Image:
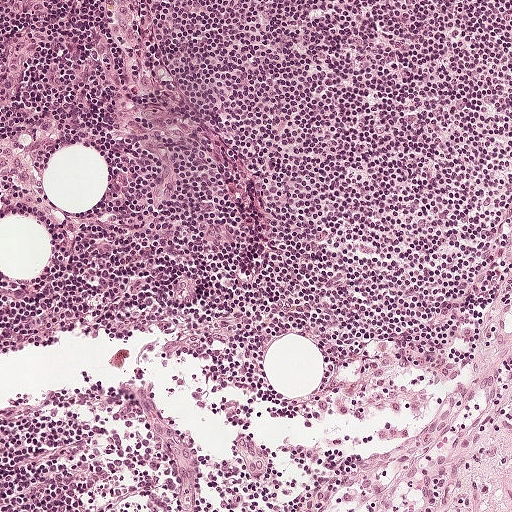
A 0.5-mm field of an H&E-stained sentinel lymph node from a breast-cancer patient (whole-slide image), shown at about 10×.
Question:
Does this lymph node field contain metastatic tumour?
Answer:
No, this field holds no outlined metastasis.